Image:
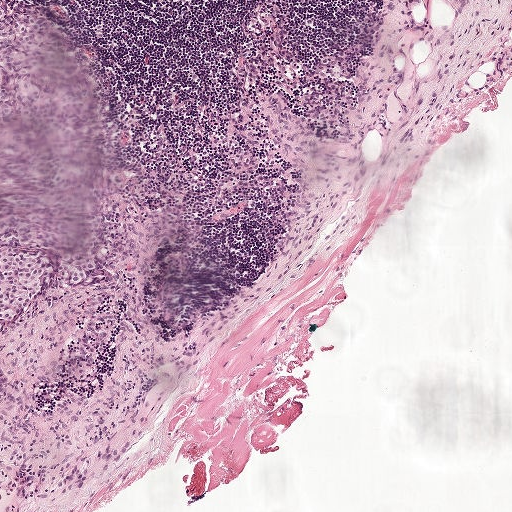
Lymph node section stained with H&E, from a whole-slide image of a breast-cancer sentinel node. Magnification about 5×, about 1 mm across the frame.
Question:
Trace the edge of each tumour region in this crop, as (x, y) pixel points.
Answer:
Two metastatic tumour regions, each outlined as a closed clockwise path in crop pixels (x, y), largest first: region 1: (0, 0), (31, 0), (60, 20), (87, 63), (122, 171), (122, 198), (106, 261), (77, 283), (20, 305), (0, 325); region 2: (0, 364), (4, 367), (8, 377), (7, 390), (0, 398).
Tumour covers about 10% of the frame.